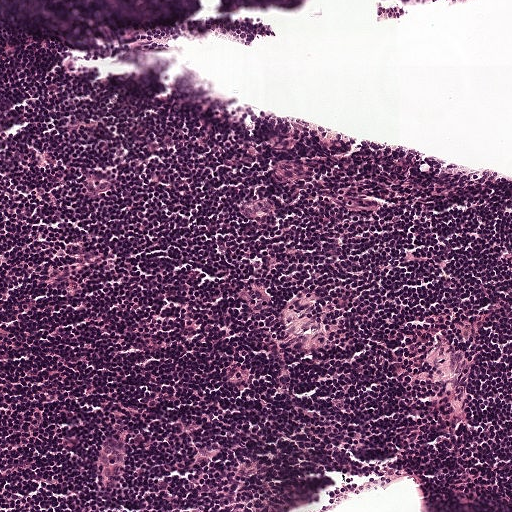
A 0.5-mm field of an H&E-stained sentinel lymph node from a breast-cancer patient (whole-slide image), shown at about 10×.